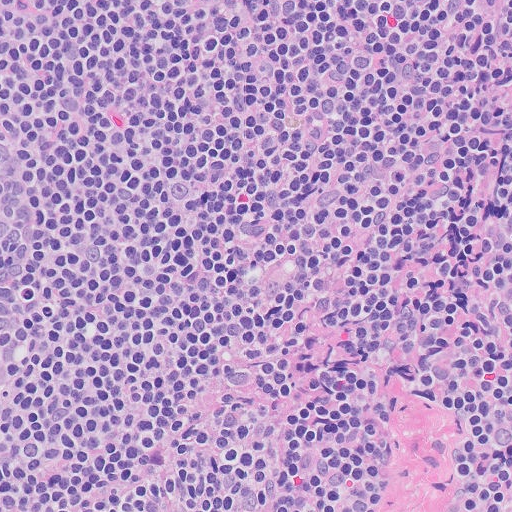
Lymph node section stained with H&E, from a whole-slide image of a breast-cancer sentinel node. Magnification about 20×, about 0.26 mm across the frame.